This is a crop of a whole-slide image: an H&E-stained breast-cancer sentinel lymph node section at roughly 10× magnification (the crop spans about 0.5 mm).
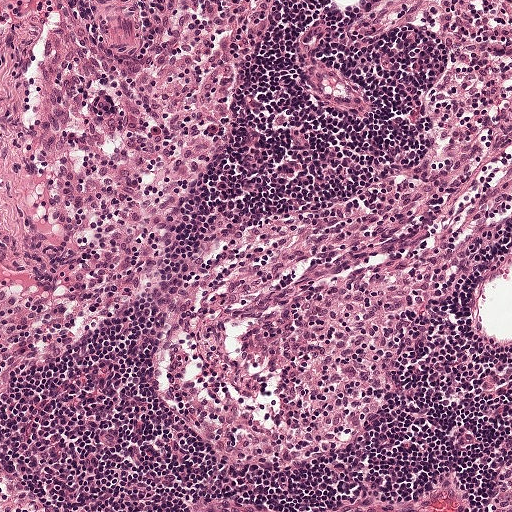
Question: Does this lymph node field contain metastatic tumour?
Answer: No. No metastatic tumour is outlined in this field.